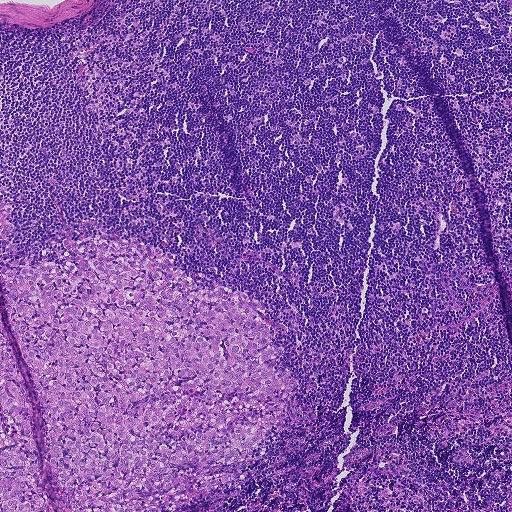
Lymph node section stained with H&E, from a whole-slide image of a breast-cancer sentinel node. Magnification about 5×, about 0.93 mm across the frame.
Question: Does this lymph node field contain metastatic tumour?
Answer: Yes.
Boundaries of two metastatic tumour regions, simplified and listed clockwise, largest first: region 1: (96, 234), (164, 249), (202, 289), (226, 285), (262, 305), (273, 343), (284, 346), (274, 369), (296, 388), (286, 420), (267, 431), (260, 458), (207, 474), (236, 478), (177, 509), (0, 511), (2, 265), (62, 263), (66, 238); region 2: (0, 197), (10, 204), (12, 209), (8, 214), (9, 220), (15, 231), (4, 237), (0, 242).
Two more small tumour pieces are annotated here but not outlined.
Tumour covers about 25% of the frame.